Question: 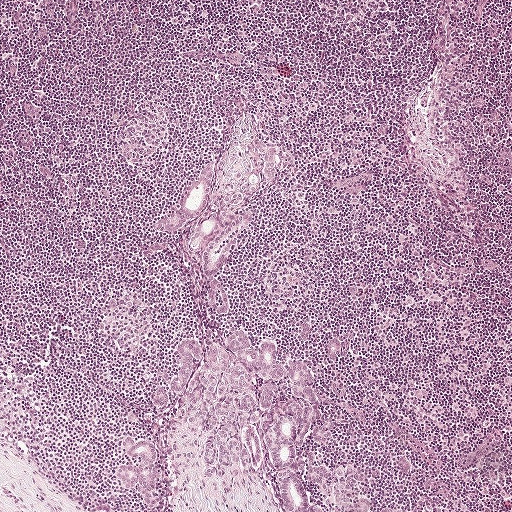
This is a crop of a whole-slide image: an H&E-stained breast-cancer sentinel lymph node section at roughly 5× magnification (the crop spans about 1 mm).
Roughly what share of this field is metastatic tumour?

Choices:
 (A) about 5% or less
 (B) about 25% to 45%
 (C) about 50% or more
 (D) none: no tumour is outlined
 (E) about 10% to 20%

Answer: (E) about 10% to 20%
The eight largest tumour regions' boundaries, simplified and listed clockwise, largest first: region 1: (235, 330), (274, 344), (280, 365), (310, 361), (333, 437), (310, 448), (328, 483), (304, 482), (325, 511), (280, 511), (266, 463), (213, 477), (180, 420), (172, 448), (160, 464), (160, 508), (121, 487), (125, 433), (167, 448), (172, 415), (153, 402), (162, 385), (174, 405), (180, 340); region 2: (233, 154), (236, 160), (260, 176), (259, 189), (256, 192), (250, 193), (250, 197), (245, 202), (232, 206), (211, 237), (195, 250), (190, 250), (186, 243), (210, 210), (215, 199), (226, 190), (226, 182), (232, 172), (227, 165), (227, 160); region 3: (205, 160), (213, 164), (214, 175), (208, 188), (207, 199), (200, 220), (193, 227), (171, 236), (155, 228), (155, 224), (178, 208), (184, 195), (189, 190); region 4: (248, 211), (253, 212), (254, 215), (253, 221), (246, 225), (228, 254), (218, 274), (213, 278), (208, 278), (200, 267), (202, 252), (209, 239), (232, 219); region 5: (340, 465), (346, 468), (348, 465), (352, 465), (358, 472), (358, 479), (354, 486), (348, 490), (340, 489), (349, 499), (349, 505), (347, 507), (332, 502), (328, 504), (325, 503), (325, 490), (338, 480), (336, 471); region 6: (259, 142), (272, 143), (280, 151), (277, 182), (273, 184), (262, 180), (261, 167), (256, 166), (257, 151), (255, 148); region 7: (216, 277), (229, 294), (229, 308), (227, 314), (221, 315), (212, 310), (208, 299), (208, 288), (212, 279); region 8: (333, 337), (338, 337), (340, 343), (340, 350), (333, 358), (329, 358), (327, 348), (328, 342).
Region 7 encloses a non-tumour hole of about 20% of its area.
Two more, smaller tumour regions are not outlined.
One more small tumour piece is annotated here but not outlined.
About 10% of the field is tumour.